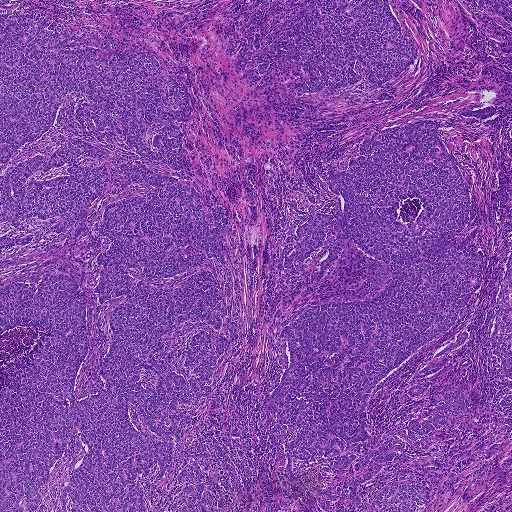
This is a crop of a whole-slide image: an H&E-stained breast-cancer sentinel lymph node section at roughly 2.5× magnification (the crop spans about 1.9 mm).
Eight metastatic tumour regions, each outlined as a closed clockwise path in crop pixels (x, y), largest first: region 1: (0, 0), (105, 51), (158, 56), (193, 96), (190, 176), (228, 210), (235, 248), (240, 352), (180, 454), (203, 449), (209, 429), (237, 426), (232, 447), (250, 456), (254, 491), (229, 511), (0, 511); region 2: (434, 118), (470, 190), (482, 286), (464, 316), (469, 338), (432, 386), (405, 398), (413, 371), (456, 332), (372, 393), (366, 427), (406, 437), (408, 421), (428, 416), (448, 386), (468, 399), (468, 418), (447, 414), (432, 447), (405, 449), (361, 482), (355, 511), (328, 511), (289, 478), (282, 486), (264, 424), (288, 362), (278, 334), (302, 308), (362, 284), (370, 260), (355, 245), (311, 286), (276, 258), (309, 214), (290, 207), (294, 186), (326, 200), (328, 168), (360, 143); region 3: (304, 0), (392, 0), (397, 20), (419, 49), (402, 78), (402, 95), (377, 101), (294, 91), (291, 83), (302, 71), (297, 63), (280, 65), (257, 76), (255, 68), (268, 56); region 4: (511, 233), (511, 379), (505, 377), (498, 371), (494, 366), (492, 359), (491, 345), (491, 331), (494, 318), (495, 302), (500, 289), (505, 267), (510, 239); region 5: (415, 481), (427, 487), (429, 490), (429, 499), (423, 511), (373, 511), (368, 504), (369, 496), (387, 486), (401, 482); region 6: (511, 438), (511, 445), (506, 448), (479, 491), (463, 502), (462, 490), (464, 484), (476, 469), (487, 447); region 7: (470, 0), (511, 0), (511, 53), (508, 53), (500, 49), (498, 41), (509, 29), (506, 21), (483, 12), (476, 8); region 8: (500, 168), (507, 171), (511, 175), (511, 224), (510, 222), (504, 218), (500, 212), (499, 190), (498, 175).
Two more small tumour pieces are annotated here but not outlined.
Tumour covers about 65% of the frame.